Question: 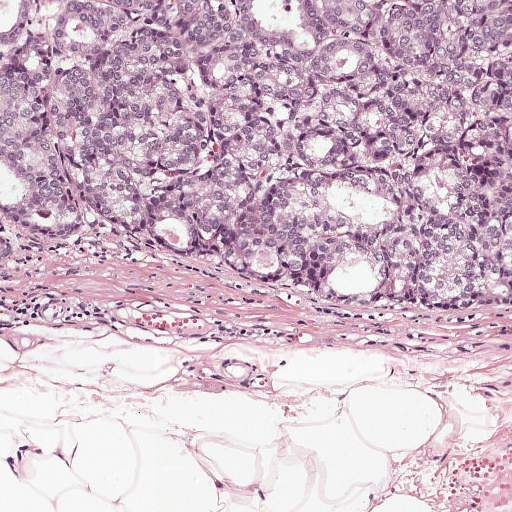
Which magnification is this H&E lymph node field most likely shown at?

Choices:
 (A) about 20×
 (B) about 2.5×
 (C) about 40×
 (D) about 10×
 (E) about 5×

Answer: (D) about 10×
H&E-stained section of a sentinel lymph node (breast cancer), from a whole-slide image, viewed at about 10×: the field is about 0.5 mm across.
Tumour region outline (a closed clockwise path, crop pixels): (0, 0), (511, 0), (511, 311), (437, 316), (230, 290), (108, 244), (48, 264), (4, 263).
The annotated tumour makes up about 55% of the crop.